A 0.12-mm field of an H&E-stained sentinel lymph node from a breast-cancer patient (whole-slide image), shown at about 40×.
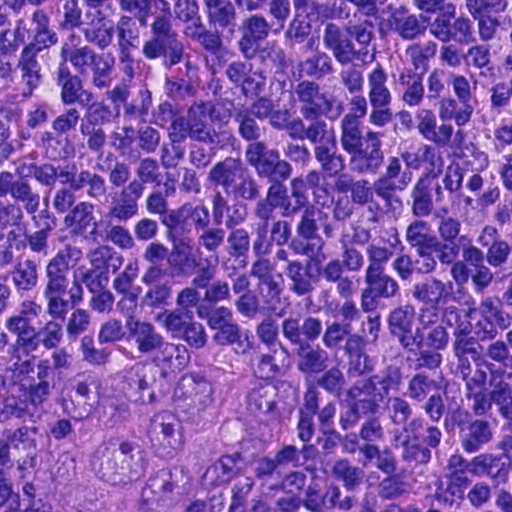
Metastatic tumour outline, simplified to 11 points and listed clockwise in crop pixels (x, y): (273, 338), (294, 377), (302, 419), (280, 456), (163, 508), (77, 511), (47, 493), (26, 457), (30, 416), (50, 380), (135, 350).
The annotated tumour makes up about 15% of the crop.